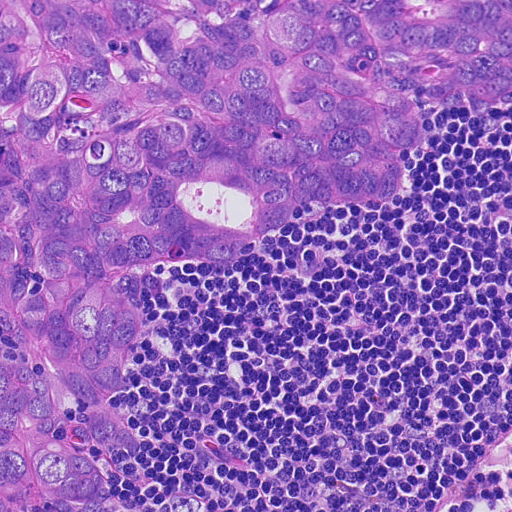
This is a crop of a whole-slide image: an H&E-stained breast-cancer sentinel lymph node section at roughly 20× magnification (the crop spans about 0.23 mm).
One metastatic tumour region; its boundary, reduced to 19 corners and listed clockwise: (0, 0), (511, 0), (511, 103), (410, 100), (420, 134), (390, 198), (364, 212), (306, 207), (238, 259), (125, 269), (118, 280), (142, 316), (112, 394), (143, 448), (90, 454), (101, 478), (85, 500), (33, 494), (0, 511).
The annotated tumour makes up about 55% of the crop.